H&E-stained section of a sentinel lymph node (breast cancer), from a whole-slide image, viewed at about 20×: the field is about 0.25 mm across.
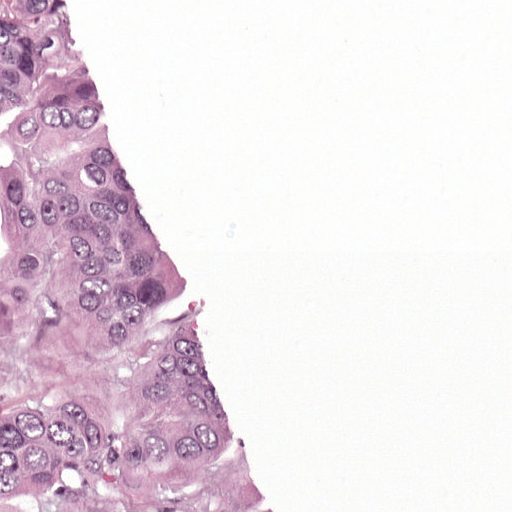
The outlined metastatic tumour's edge, as a closed clockwise path of 5 points: (0, 0), (101, 0), (252, 429), (294, 511), (0, 511).
The annotated tumour makes up about 40% of the crop.